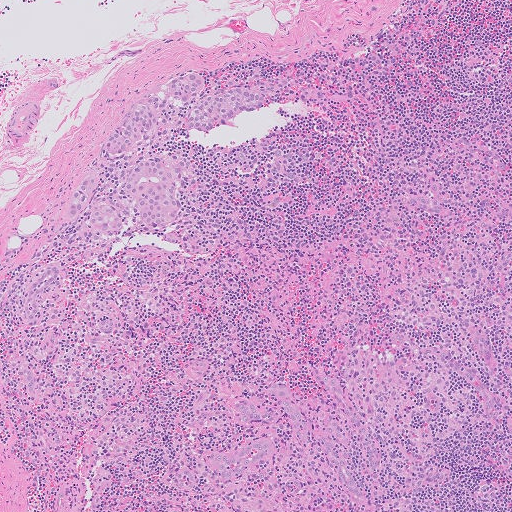
Lymph node section stained with H&E, from a whole-slide image of a breast-cancer sentinel node. Magnification about 5×, about 1.0 mm across the frame.
Outlines of two tumour regions, largest first (closed clockwise paths, crop pixels): region 1: (166, 151), (188, 160), (194, 175), (184, 196), (186, 202), (181, 216), (163, 228), (78, 245), (74, 240), (78, 226), (57, 218), (59, 204), (74, 184), (89, 174), (96, 174), (101, 179), (98, 195), (106, 193), (130, 166); region 2: (196, 71), (205, 80), (204, 87), (209, 92), (216, 92), (226, 81), (233, 80), (239, 85), (269, 88), (271, 102), (266, 108), (238, 116), (203, 132), (187, 131), (182, 126), (187, 104), (166, 126), (127, 152), (106, 153), (105, 138), (124, 114), (145, 92), (181, 72).
About 5% of the image area is annotated as tumour.